A 1.9-mm field of an H&E-stained sentinel lymph node from a breast-cancer patient (whole-slide image), shown at about 2.5×.
Question: 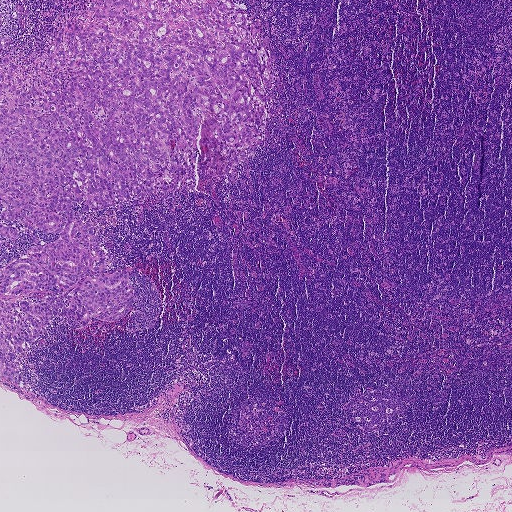
What fraction of the image area is metastatic tumour?

Choices:
 (A) about 50% or more
 (B) none: no tumour is outlined
 (C) about 25% to 45%
 (D) about 5% or less
 (E) about 10% to 20%

Answer: (C) about 25% to 45%
About 25% of the field is tumour.
One metastatic tumour region; its boundary, reduced to 22 corners and listed clockwise: (0, 0), (231, 0), (273, 62), (258, 149), (216, 182), (199, 169), (144, 200), (116, 198), (88, 212), (75, 201), (74, 218), (104, 252), (103, 273), (128, 273), (132, 304), (118, 321), (90, 315), (83, 327), (53, 314), (15, 353), (19, 385), (2, 379).